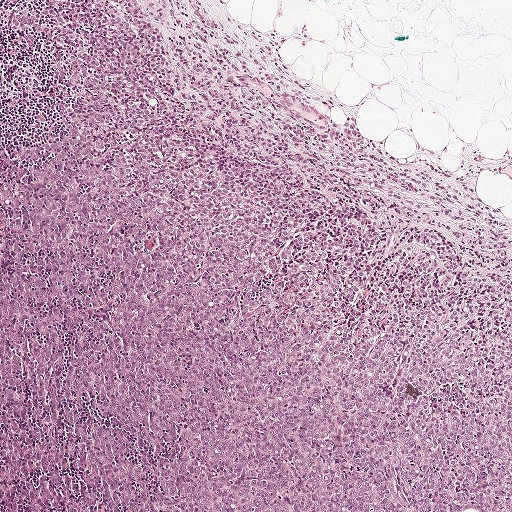
Lymph node section stained with H&E, from a whole-slide image of a breast-cancer sentinel node. Magnification about 5×, about 1 mm across the frame.
Metastatic tumour is annotated in this field.
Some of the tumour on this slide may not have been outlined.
The outlined metastatic tumour's edge, as a closed clockwise path of 13 points: (0, 0), (141, 0), (177, 24), (194, 0), (217, 26), (264, 42), (309, 105), (347, 115), (391, 157), (444, 171), (511, 222), (511, 511), (0, 511).
The annotated tumour makes up about 85% of the crop.